Question: 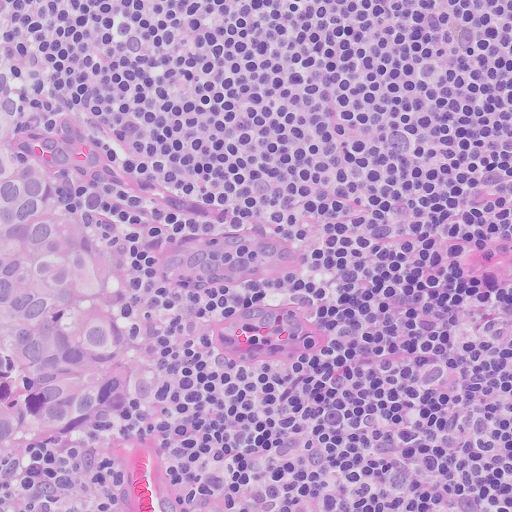
A 0.26-mm field of an H&E-stained sentinel lymph node from a breast-cancer patient (whole-slide image), shown at about 20×.
Estimate the proportion of this field that is metastatic tumour.

Choices:
 (A) about 10% to 20%
 (B) about 25% to 45%
 (C) about 5% or less
 (D) about 50% or more
 (E) none: no tumour is outlined

Answer: (A) about 10% to 20%
About 20% of the field is tumour.
Boundaries of two metastatic tumour regions, simplified and listed clockwise, largest first: region 1: (0, 29), (114, 122), (138, 230), (136, 406), (40, 465), (0, 477); region 2: (0, 481), (49, 491), (102, 503), (121, 511), (0, 511).